Image:
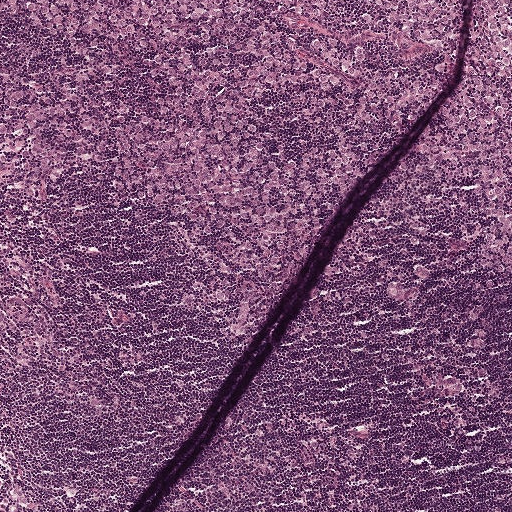
H&E-stained section of a sentinel lymph node (breast cancer), from a whole-slide image, viewed at about 5×: the field is about 1 mm across.
Question:
Show where the tumour is in this image.
Answer:
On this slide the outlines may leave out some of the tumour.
The outlined metastatic tumour's edge, as a closed clockwise path of 24 points: (0, 0), (461, 0), (457, 66), (399, 134), (415, 149), (460, 80), (473, 0), (511, 0), (511, 282), (476, 267), (491, 225), (487, 199), (426, 170), (393, 135), (288, 254), (250, 273), (206, 240), (144, 219), (109, 164), (60, 186), (2, 175), (0, 116), (25, 48), (3, 25).
About 40% of the image area is annotated as tumour.